This is a crop of a whole-slide image: an H&E-stained breast-cancer sentinel lymph node section at roughly 40× magnification (the crop spans about 0.12 mm).
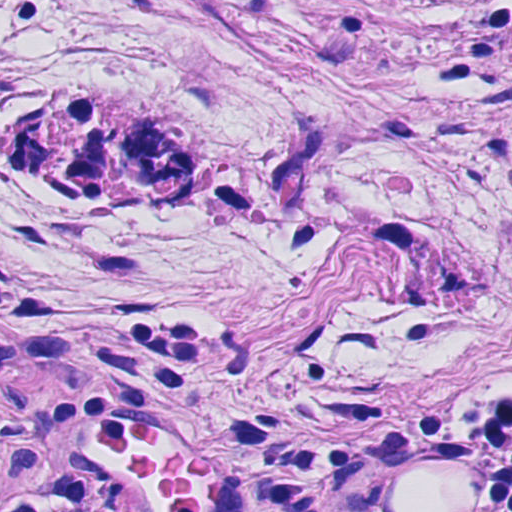
Two metastatic tumour regions, each outlined as a closed clockwise path in crop pixels (x, y), largest first: region 1: (58, 21), (107, 23), (313, 82), (331, 159), (279, 234), (72, 248), (0, 209), (0, 47); region 2: (366, 191), (491, 252), (511, 303), (435, 315), (347, 315), (317, 281), (327, 239).
Tumour covers about 30% of the frame.